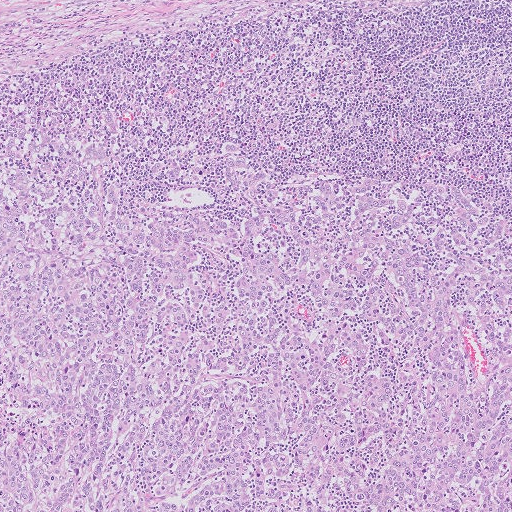
H&E-stained section of a sentinel lymph node (breast cancer), from a whole-slide image, viewed at about 5×: the field is about 1.0 mm across.
Tumour region outline (a closed clockwise path, crop pixels): (0, 113), (193, 116), (235, 124), (301, 165), (425, 178), (511, 208), (511, 511), (0, 511).
Tumour covers about 70% of the frame.